Question: 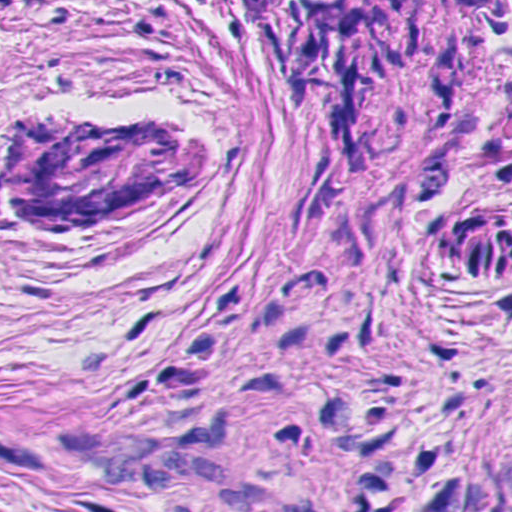
Which magnification is this H&E lymph node field most likely shown at?

Choices:
 (A) about 40×
 (B) about 20×
 (C) about 5×
 (D) about 10×
 (E) about 2.5×

Answer: (A) about 40×
A 0.12-mm field of an H&E-stained sentinel lymph node from a breast-cancer patient (whole-slide image), shown at about 40×.
Outlines of three tumour regions, largest first (closed clockwise paths, crop pixels): region 1: (212, 0), (511, 0), (511, 117), (336, 162); region 2: (90, 90), (211, 95), (227, 156), (177, 225), (61, 251), (0, 241), (0, 109); region 3: (499, 181), (511, 185), (511, 284), (472, 293), (420, 259), (417, 200).
About 30% of the image area is annotated as tumour.